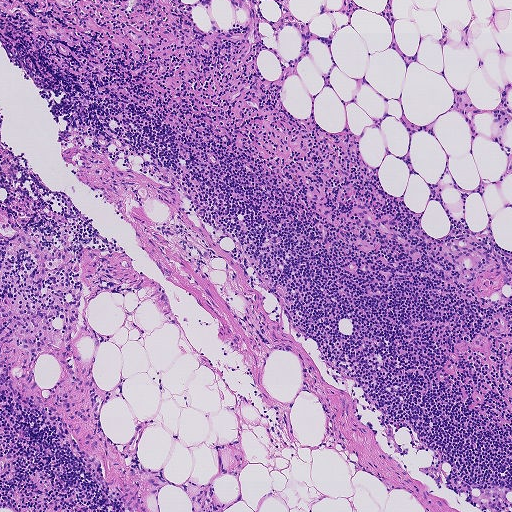
H&E-stained section of a sentinel lymph node (breast cancer), from a whole-slide image, viewed at about 5×: the field is about 0.93 mm across.
Question: Is any metastatic breast cancer visible in this crop?
Answer: No: no metastatic tumour is outlined anywhere in this field.